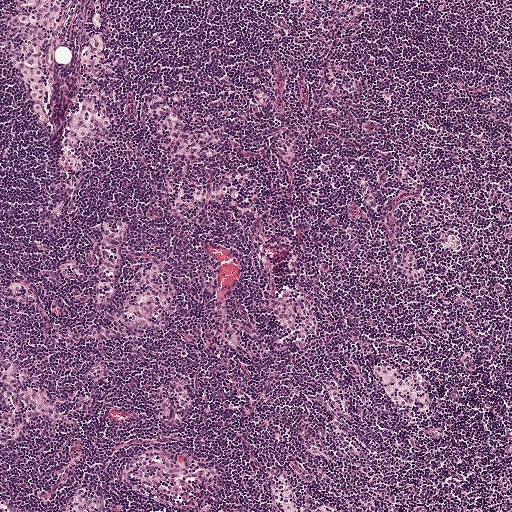
H&E-stained section of a sentinel lymph node (breast cancer), from a whole-slide image, viewed at about 5×: the field is about 1 mm across.
Question: Is any metastatic breast cancer visible in this crop?
Answer: No. No metastatic tumour is outlined in this field.